Question: 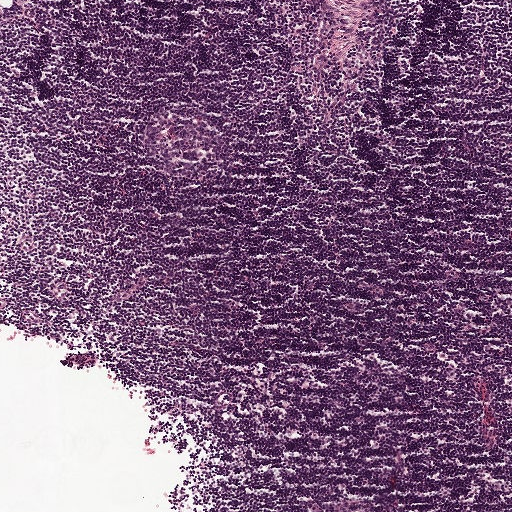
Lymph node section stained with H&E, from a whole-slide image of a breast-cancer sentinel node. Magnification about 5×, about 1 mm across the frame.
Estimate the proportion of this field that is metastatic tumour.

Choices:
 (A) about 50% or more
 (B) none: no tumour is outlined
 (C) about 10% to 20%
 (D) about 25% to 45%
 (E) about 5% or less

Answer: (B) none: no tumour is outlined
No metastatic tumour is outlined in this field.